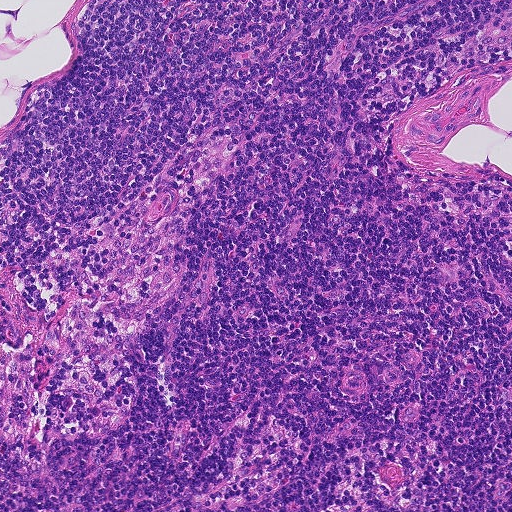
A 0.46-mm field of an H&E-stained sentinel lymph node from a breast-cancer patient (whole-slide image), shown at about 10×.
Question: Is any metastatic breast cancer visible in this crop?
Answer: No: no metastatic tumour is outlined anywhere in this field.